Lymph node section stained with H&E, from a whole-slide image of a breast-cancer sentinel node. Magnification about 2.5×, about 2.0 mm across the frame.
Image:
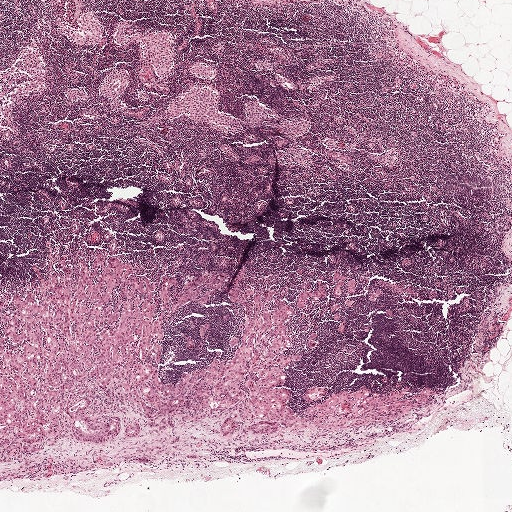
Question:
Which parts of this field are metastatic tumour?
Answer:
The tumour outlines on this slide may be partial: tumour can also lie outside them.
Boundaries of six metastatic tumour regions, simplified and listed clockwise, largest first: region 1: (54, 244), (82, 245), (178, 278), (178, 290), (189, 291), (190, 299), (169, 323), (158, 361), (162, 402), (139, 435), (96, 443), (58, 432), (30, 449), (0, 454), (0, 298), (27, 287), (33, 262), (41, 263); region 2: (243, 264), (255, 290), (276, 290), (268, 308), (277, 296), (294, 307), (288, 327), (292, 345), (286, 353), (303, 357), (282, 368), (287, 374), (282, 385), (291, 393), (289, 406), (296, 412), (312, 403), (304, 391), (311, 384), (330, 393), (362, 384), (373, 393), (403, 386), (418, 392), (428, 385), (433, 397), (399, 415), (354, 426), (299, 420), (268, 434), (176, 428), (178, 375), (214, 357), (232, 357), (230, 340), (243, 327), (245, 309), (231, 291); region 3: (318, 278), (320, 278), (326, 286), (326, 293), (320, 296), (309, 295), (306, 298), (305, 304), (304, 306), (297, 305), (296, 301), (297, 295), (303, 289), (313, 289), (318, 287); region 4: (335, 272), (342, 274), (347, 280), (342, 288), (342, 293), (337, 296), (334, 295), (332, 292), (334, 285), (339, 282), (336, 283), (333, 281), (333, 276); region 5: (314, 331), (316, 331), (316, 332), (316, 335), (314, 338), (314, 340), (316, 341), (316, 343), (315, 345), (313, 347), (307, 345), (306, 344), (309, 335); region 6: (351, 280), (354, 281), (356, 283), (356, 288), (354, 292), (352, 294), (350, 294), (347, 292), (348, 291), (346, 286), (346, 283).
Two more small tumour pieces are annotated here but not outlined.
The annotated tumour makes up about 20% of the crop.